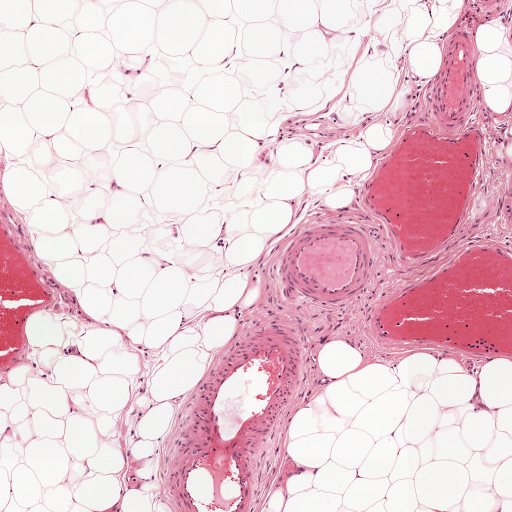
H&E-stained section of a sentinel lymph node (breast cancer), from a whole-slide image, viewed at about 5×: the field is about 1 mm across.